This is a crop of a whole-slide image: an H&E-stained breast-cancer sentinel lymph node section at roughly 20× magnification (the crop spans about 0.23 mm).
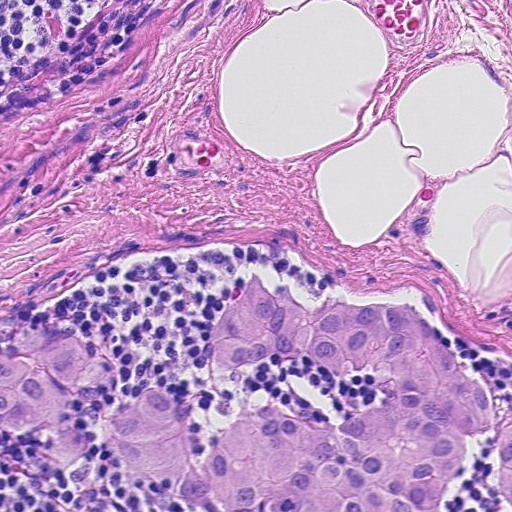
The outlined metastatic tumour's edge, as a closed clockwise path of 39 points: (251, 269), (272, 292), (294, 289), (313, 306), (337, 296), (414, 306), (489, 385), (500, 412), (511, 399), (511, 509), (499, 479), (501, 435), (488, 432), (467, 438), (440, 511), (218, 511), (173, 502), (122, 460), (107, 395), (86, 388), (68, 402), (96, 433), (89, 454), (4, 436), (3, 324), (86, 342), (143, 389), (194, 400), (201, 463), (229, 411), (286, 404), (333, 425), (378, 404), (383, 384), (312, 358), (286, 354), (240, 376), (215, 365), (216, 315).
About 25% of this field is tumour.